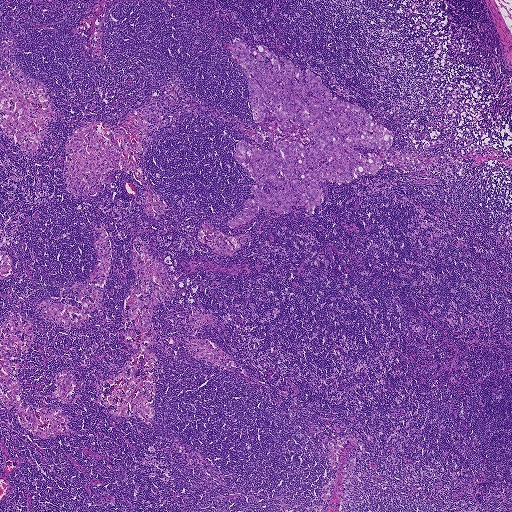
Lymph node section stained with H&E, from a whole-slide image of a breast-cancer sentinel node. Magnification about 2.5×, about 1.9 mm across the frame.
Metastatic tumour outline, simplified to 21 points and listed clockwise in crop pixels (x, y): (232, 38), (264, 45), (305, 77), (311, 71), (393, 139), (376, 173), (329, 185), (314, 213), (303, 205), (287, 214), (262, 207), (232, 227), (226, 222), (253, 198), (256, 183), (235, 161), (235, 146), (242, 139), (271, 148), (267, 129), (253, 121).
The annotated tumour makes up about 5% of the crop.